Question: 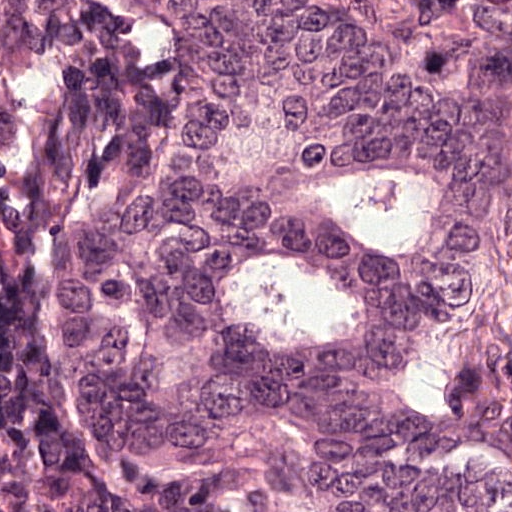
About what magnification does this crop show?

Choices:
 (A) about 2.5×
 (B) about 10×
 (C) about 40×
 (D) about 5×
 (E) about 20×

Answer: (C) about 40×
Lymph node section stained with H&E, from a whole-slide image of a breast-cancer sentinel node. Magnification about 40×, about 0.12 mm across the frame.
One metastatic tumour region; its boundary, reduced to 21 corners and listed clockwise: (132, 0), (470, 0), (485, 17), (511, 84), (511, 195), (472, 286), (428, 345), (425, 370), (447, 398), (511, 436), (511, 511), (272, 511), (238, 492), (122, 492), (94, 476), (47, 389), (47, 264), (69, 198), (128, 142), (153, 95), (153, 51).
Tumour covers about 75% of the frame.